Question: 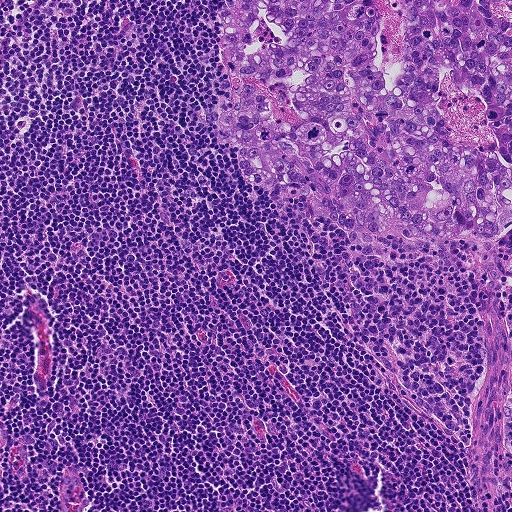
H&E-stained section of a sentinel lymph node (breast cancer), from a whole-slide image, viewed at about 10×: the field is about 0.46 mm across.
Estimate the proportion of this field that is metastatic tumour.

Choices:
 (A) about 25% to 45%
 (B) about 5% or less
 (C) none: no tumour is outlined
 (D) about 50% or more
 (E) about 10% to 20%

Answer: (A) about 25% to 45%
About 25% of the field is tumour.
Tumour region outline (a closed clockwise path, crop pixels): (224, 0), (511, 0), (511, 224), (484, 242), (396, 240), (343, 230), (310, 193), (256, 191), (216, 136).